Image:
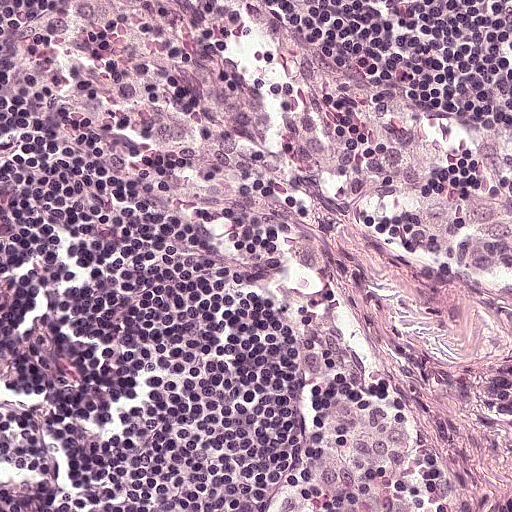
Lymph node section stained with H&E, from a whole-slide image of a breast-cancer sentinel node. Magnification about 20×, about 0.25 mm across the frame.
Question:
Does this lymph node field contain metastatic tumour?
Answer:
No, this field holds no outlined metastasis.